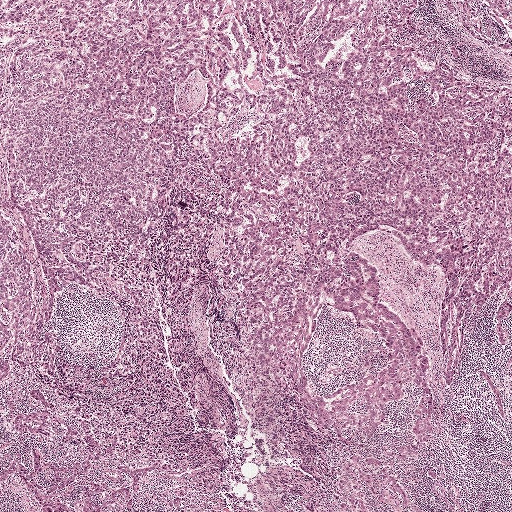
A 2.0-mm field of an H&E-stained sentinel lymph node from a breast-cancer patient (whole-slide image), shown at about 2.5×.
Metastatic tumour is annotated in this field.
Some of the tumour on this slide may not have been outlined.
Metastatic tumour outline, simplified to 21 points and listed clockwise in crop pixels (x, y): (401, 44), (511, 87), (511, 295), (467, 311), (449, 385), (436, 340), (440, 273), (405, 255), (390, 230), (353, 244), (379, 272), (379, 300), (419, 336), (430, 364), (424, 393), (379, 338), (334, 308), (311, 268), (301, 108), (308, 93), (369, 47).
The annotated tumour makes up about 20% of the crop.